Question: 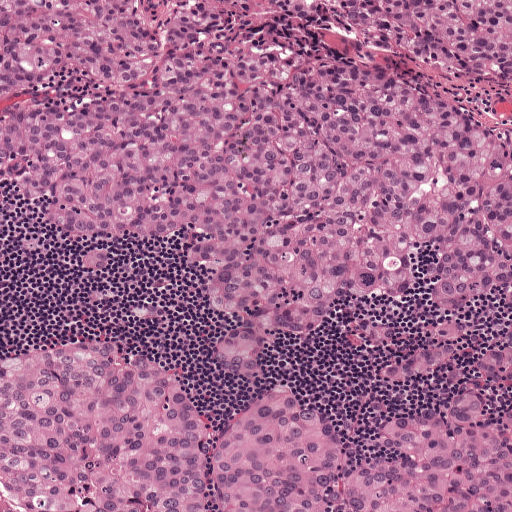
This is a crop of a whole-slide image: an H&E-stained breast-cancer sentinel lymph node section at roughly 10× magnification (the crop spans about 0.5 mm).
About how much of this crop is taken up by metastatic carcinoma?

Choices:
 (A) about 50% or more
 (B) none: no tumour is outlined
 (C) about 25% to 45%
 (D) about 5% or less
 (E) about 10% to 20%

Answer: (A) about 50% or more
About 90% of the field is tumour.
Metastatic tumour outline, simplified to 20 points and listed clockwise in crop pixels (x, y): (0, 0), (511, 0), (511, 511), (0, 511), (0, 348), (133, 344), (186, 367), (220, 428), (285, 380), (356, 458), (471, 373), (494, 300), (481, 332), (402, 390), (348, 359), (303, 359), (265, 384), (220, 377), (162, 258), (0, 197).